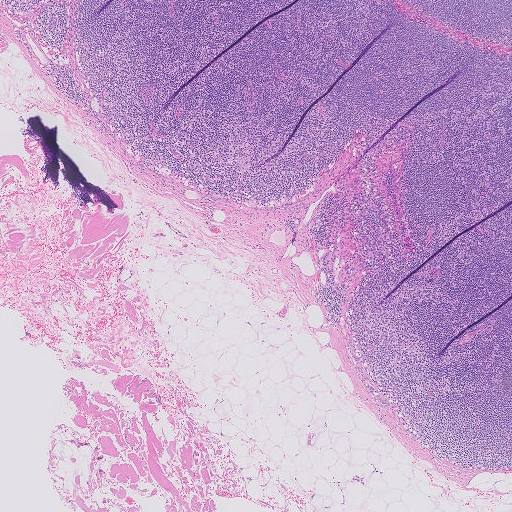
A 2.0-mm field of an H&E-stained sentinel lymph node from a breast-cancer patient (whole-slide image), shown at about 2.5×.
One metastatic tumour region; its boundary, reduced to 10 corners and listed clockwise: (375, 394), (379, 394), (381, 395), (389, 403), (389, 404), (389, 406), (386, 407), (381, 404), (375, 397), (374, 396).
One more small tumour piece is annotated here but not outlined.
Tumour covers under 5% of the frame.